Question: 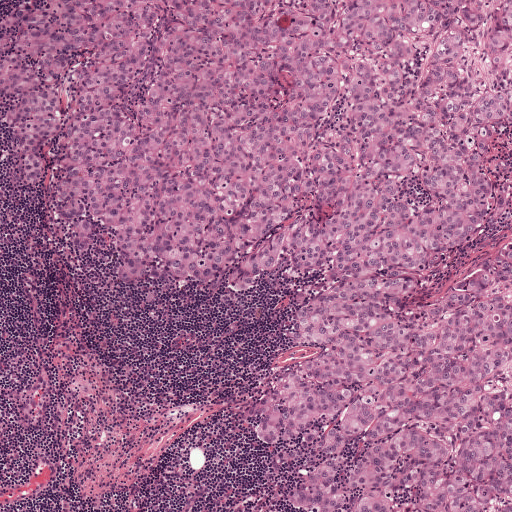
A 1-mm field of an H&E-stained sentinel lymph node from a breast-cancer patient (whole-slide image), shown at about 5×.
About how much of this crop is taken up by metastatic carcinoma?

Choices:
 (A) about 5% or less
 (B) about 50% or more
 (C) about 10% to 20%
 (D) about 25% to 45%
 (E) none: no tumour is outlined

Answer: (B) about 50% or more
About 75% of the field is tumour.
The outlined metastatic tumour's edge, as a closed clockwise path of 24 points: (17, 0), (511, 0), (511, 511), (292, 508), (284, 499), (295, 486), (274, 488), (274, 448), (256, 437), (254, 415), (267, 367), (308, 359), (322, 344), (294, 348), (279, 333), (314, 281), (214, 301), (151, 299), (130, 297), (103, 264), (63, 252), (33, 196), (0, 181), (0, 18).